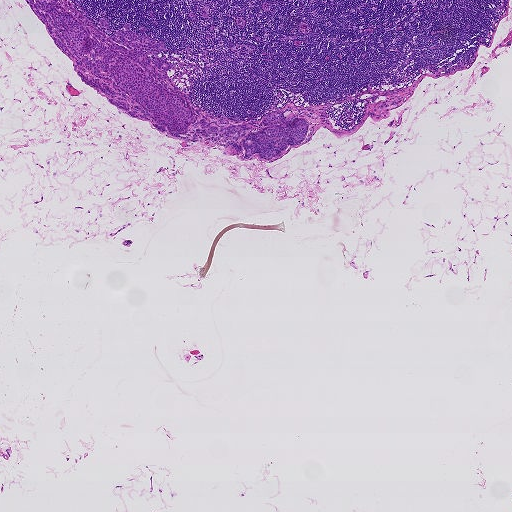
Lymph node section stained with H&E, from a whole-slide image of a breast-cancer sentinel node. Magnification about 2.5×, about 1.9 mm across the frame.
Metastatic tumour outline, simplified to 23 points and listed clockwise in crop pixels (x, y): (25, 0), (70, 0), (99, 29), (107, 36), (128, 22), (140, 34), (145, 26), (141, 34), (164, 43), (160, 51), (172, 67), (167, 74), (196, 106), (250, 123), (291, 109), (309, 125), (305, 139), (267, 161), (257, 153), (244, 158), (222, 142), (161, 134), (84, 84).
Tumour covers about 5% of the frame.